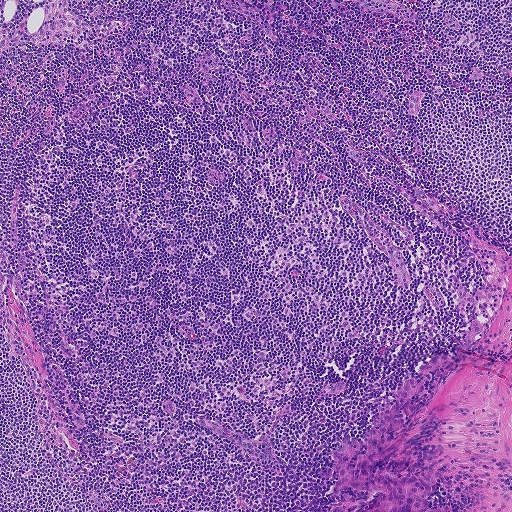
H&E-stained section of a sentinel lymph node (breast cancer), from a whole-slide image, viewed at about 5×: the field is about 0.93 mm across.
Tumour region outline (a closed clockwise path, crop pixels): (472, 322), (479, 322), (483, 328), (471, 346), (428, 374), (423, 396), (404, 406), (406, 421), (398, 434), (404, 439), (402, 446), (376, 470), (398, 479), (435, 476), (435, 490), (424, 498), (445, 511), (360, 511), (376, 495), (348, 488), (357, 509), (338, 511), (344, 493), (332, 486), (336, 480), (336, 451), (345, 439), (360, 438), (366, 430), (376, 427), (371, 419), (388, 409), (402, 383), (410, 377), (419, 381), (425, 374), (418, 373), (419, 366), (440, 354), (454, 355).
About 5% of the image area is annotated as tumour.